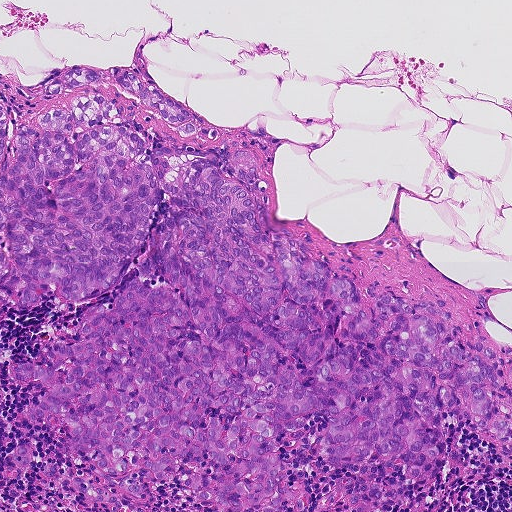
Lymph node section stained with H&E, from a whole-slide image of a breast-cancer sentinel node. Magnification about 10×, about 0.46 mm across the frame.
Outlines of four tumour regions, largest first (closed clockwise paths, crop pixels): region 1: (92, 93), (148, 148), (250, 154), (267, 223), (368, 313), (436, 300), (511, 347), (511, 460), (467, 409), (431, 479), (328, 464), (319, 414), (277, 440), (302, 511), (142, 468), (130, 496), (14, 375), (114, 290), (0, 309), (0, 98), (36, 129); region 2: (75, 66), (100, 70), (116, 67), (132, 69), (168, 98), (204, 119), (206, 127), (214, 127), (220, 132), (219, 140), (211, 141), (196, 137), (188, 139), (180, 135), (156, 112), (120, 91), (104, 84), (97, 89), (80, 86), (47, 101), (40, 97), (40, 89); region 3: (70, 477), (79, 477), (119, 499), (119, 511), (110, 511), (111, 506), (93, 502), (77, 492), (72, 486); region 4: (346, 476), (354, 481), (349, 486), (347, 494), (355, 492), (361, 495), (360, 502), (348, 511), (337, 511), (344, 505), (343, 497), (336, 484), (339, 477).
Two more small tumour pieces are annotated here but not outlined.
About 50% of the image area is annotated as tumour.